Question: 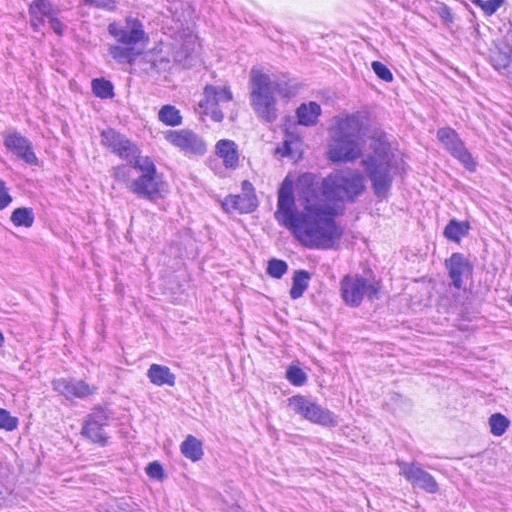
Which magnification is this H&E lymph node field most likely shown at?

Choices:
 (A) about 2.5×
 (B) about 20×
 (C) about 5×
 (D) about 40×
 (E) about 10×

Answer: (D) about 40×
A 0.12-mm field of an H&E-stained sentinel lymph node from a breast-cancer patient (whole-slide image), shown at about 40×.
Metastatic tumour outline, simplified to 10 points and listed clockwise in crop pixels (x, y): (293, 61), (423, 122), (424, 165), (408, 239), (352, 296), (286, 267), (263, 208), (271, 168), (251, 140), (240, 84).
The annotated tumour makes up about 10% of the crop.